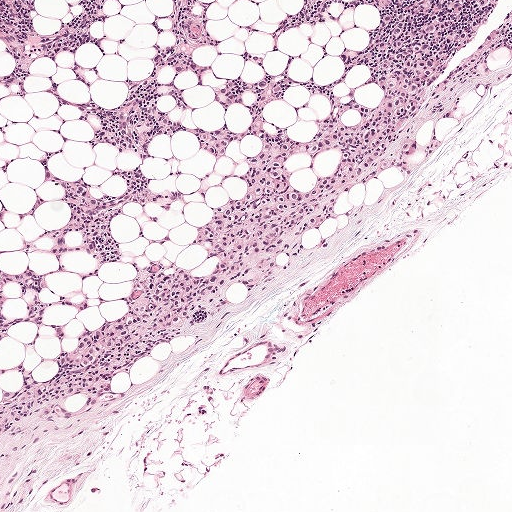
A 1-mm field of an H&E-stained sentinel lymph node from a breast-cancer patient (whole-slide image), shown at about 5×.
Two metastatic tumour regions, each outlined as a closed clockwise path in crop pixels (x, y), largest first: region 1: (377, 0), (488, 0), (258, 290), (0, 434), (23, 362), (47, 379), (142, 280), (54, 240), (65, 196), (42, 169), (107, 194), (178, 189), (120, 207), (106, 236), (211, 268), (195, 225), (243, 189), (259, 138), (216, 158), (179, 132), (132, 152), (115, 106), (171, 43), (219, 40), (194, 54), (213, 66), (200, 82), (166, 71), (192, 107), (168, 110), (243, 129), (246, 105), (211, 92), (260, 79), (244, 48), (326, 79), (339, 48), (364, 47); region 2: (0, 313), (17, 316), (17, 320), (14, 324), (0, 331).
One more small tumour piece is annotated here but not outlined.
Tumour covers about 20% of the frame.